Question: 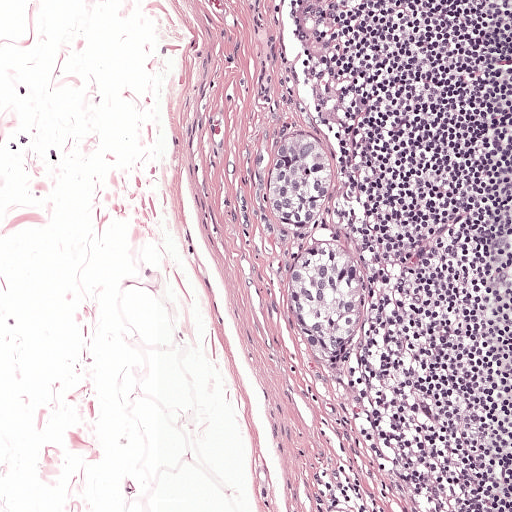
About what magnification does this crop show?

Choices:
 (A) about 40×
 (B) about 20×
 (C) about 10×
 (D) about 2.5×
 (E) about 5×

Answer: (C) about 10×
This is a crop of a whole-slide image: an H&E-stained breast-cancer sentinel lymph node section at roughly 10× magnification (the crop spans about 0.5 mm).
Tumour region outline (a closed clockwise path, crop pixels): (292, 125), (330, 147), (336, 158), (336, 185), (318, 222), (320, 233), (354, 244), (373, 280), (364, 331), (345, 358), (334, 365), (310, 358), (296, 333), (290, 280), (308, 239), (302, 228), (271, 208), (266, 193), (274, 156).
Tumour covers about 5% of the frame.